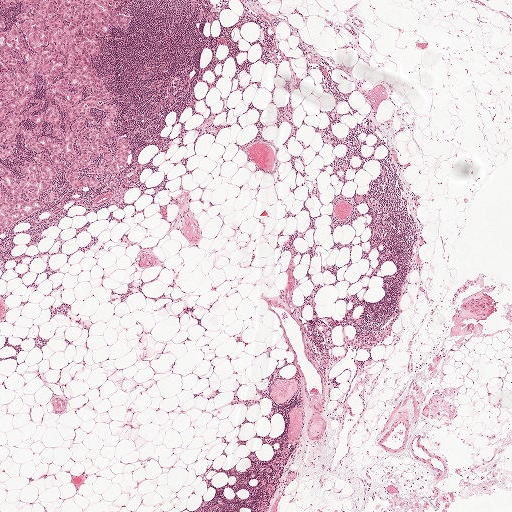
Lymph node section stained with H&E, from a whole-slide image of a breast-cancer sentinel node. Magnification about 2.5×, about 2.0 mm across the frame.
Question: Trace the edge of each tumour region in this crop, as (x, y) pixel points.
Answer: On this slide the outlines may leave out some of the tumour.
Outlines of two tumour regions, largest first (closed clockwise paths, crop pixels): region 1: (17, 0), (115, 0), (115, 10), (131, 16), (127, 28), (100, 35), (97, 58), (89, 54), (113, 96), (99, 105), (117, 106), (90, 114), (98, 123), (116, 112), (112, 129), (128, 142), (122, 171), (79, 170), (100, 180), (96, 188), (70, 187), (59, 171), (37, 198), (20, 189), (33, 157), (22, 127), (39, 140), (52, 133), (43, 115), (49, 103), (65, 126), (63, 112), (56, 104), (44, 95), (41, 76), (22, 110), (17, 150), (0, 158), (0, 32), (15, 20); region 2: (0, 0), (16, 0), (14, 6), (9, 8), (4, 8), (3, 5), (0, 3).
About 5% of the image area is annotated as tumour.